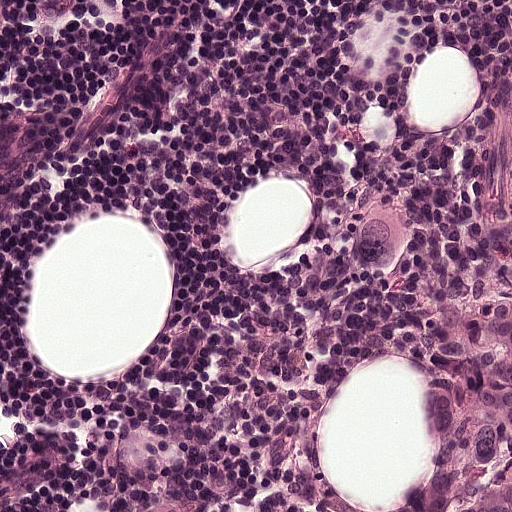
Lymph node section stained with H&E, from a whole-slide image of a breast-cancer sentinel node. Magnification about 20×, about 0.25 mm across the frame.
Outlines of two tumour regions, largest first (closed clockwise paths, crop pixels): region 1: (511, 211), (511, 511), (335, 511), (342, 496), (359, 507), (400, 506), (424, 481), (433, 461), (435, 416), (424, 359), (439, 326), (468, 311); region 2: (376, 202), (428, 224), (429, 263), (405, 281), (366, 281), (358, 277), (350, 261), (348, 236), (360, 218).
About 10% of this field is tumour.